Question: 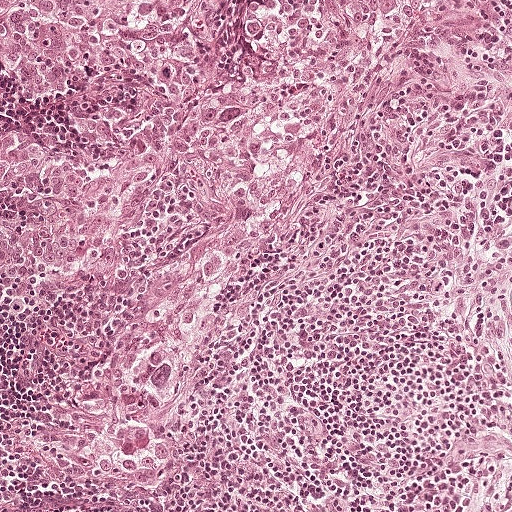
H&E-stained section of a sentinel lymph node (breast cancer), from a whole-slide image, viewed at about 10×: the field is about 0.5 mm across.
Roughly what share of this field is metastatic tumour?

Choices:
 (A) about 5% or less
 (B) about 10% to 20%
 (C) about 25% to 45%
 (D) about 50% or more
 (E) none: no tumour is outlined

Answer: (D) about 50% or more
About 50% of the field is tumour.
Metastatic tumour outline, simplified to 13 points and listed clockwise in crop pixels (x, y): (0, 0), (461, 0), (358, 58), (239, 327), (206, 377), (176, 484), (144, 501), (113, 494), (59, 509), (0, 498), (0, 392), (20, 337), (0, 303).